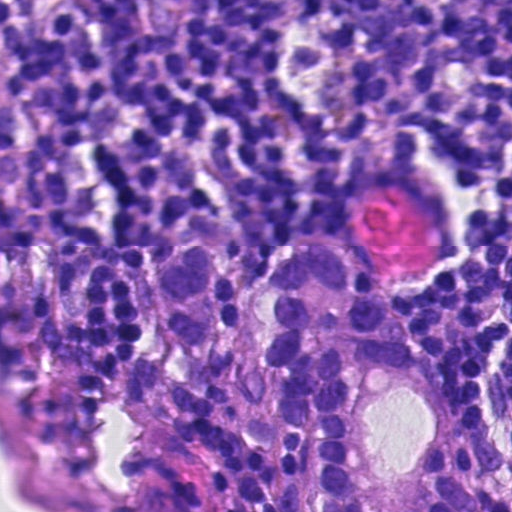
This is a crop of a whole-slide image: an H&E-stained breast-cancer sentinel lymph node section at roughly 40× magnification (the crop spans about 0.12 mm).
One metastatic tumour region; its boundary, reduced to 13 corners and listed clockwise: (309, 227), (353, 260), (400, 332), (441, 362), (479, 442), (469, 511), (279, 511), (265, 447), (147, 376), (149, 255), (172, 232), (224, 238), (254, 266).
About 25% of this field is tumour.